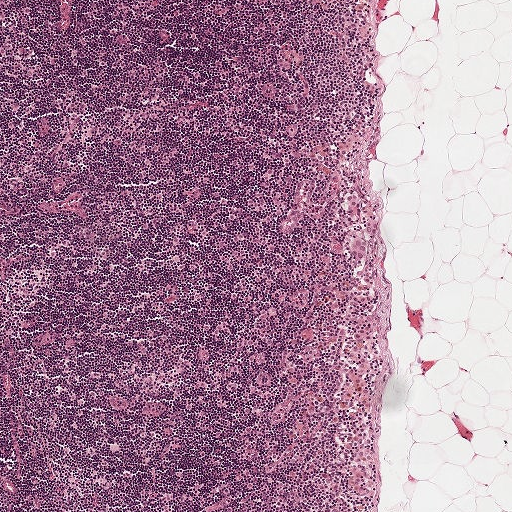
Lymph node section stained with H&E, from a whole-slide image of a breast-cancer sentinel node. Magnification about 5×, about 1 mm across the frame.
Boundaries of two metastatic tumour regions, simplified and listed clockwise, largest first: region 1: (353, 188), (359, 188), (360, 207), (363, 212), (378, 219), (379, 227), (376, 235), (372, 236), (366, 235), (359, 218), (346, 216), (340, 210), (344, 198); region 2: (352, 234), (362, 234), (369, 244), (368, 260), (359, 264), (350, 264), (345, 261), (343, 254), (346, 240).
Under 5% of this field is tumour.